Image:
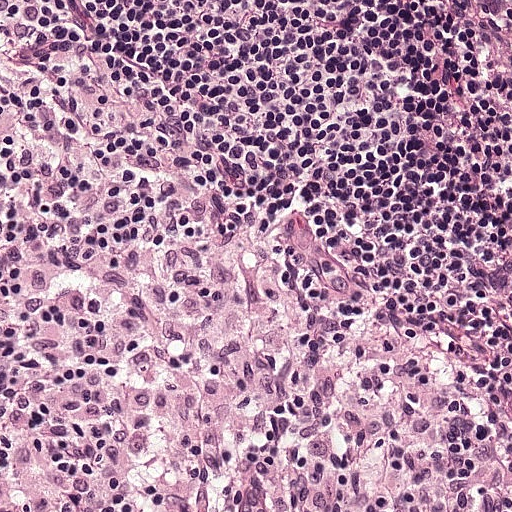
A 0.25-mm field of an H&E-stained sentinel lymph node from a breast-cancer patient (whole-slide image), shown at about 20×.
Question:
Is any metastatic breast cancer visible in this crop?
Answer:
No. No metastatic tumour is outlined in this field.